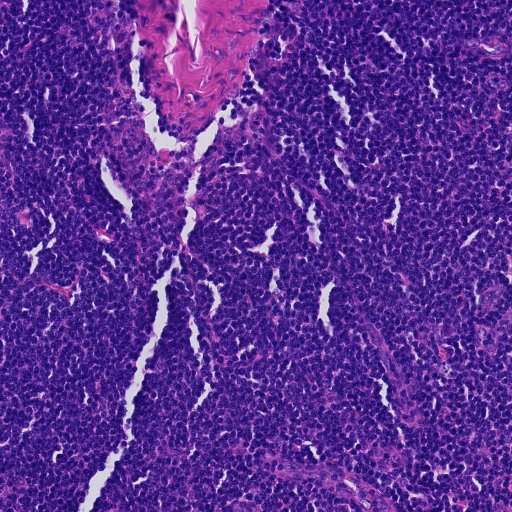
H&E-stained section of a sentinel lymph node (breast cancer), from a whole-slide image, viewed at about 10×: the field is about 0.46 mm across.